Question: 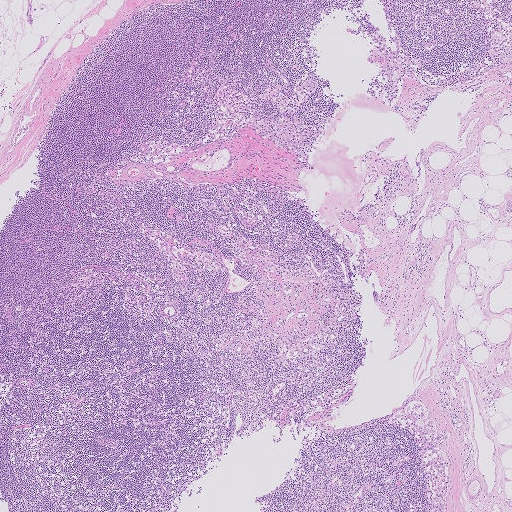
At roughly what magnification is this field shown?

Choices:
 (A) about 20×
 (B) about 40×
 (C) about 5×
 (D) about 10×
 (E) about 2.5×

Answer: (E) about 2.5×
A 2.0-mm field of an H&E-stained sentinel lymph node from a breast-cancer patient (whole-slide image), shown at about 2.5×.